H&E-stained section of a sentinel lymph node (breast cancer), from a whole-slide image, viewed at about 5×: the field is about 1.0 mm across.
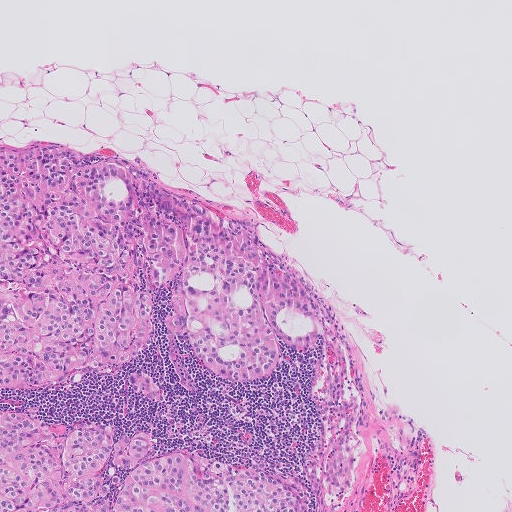
Boundaries of three metastatic tumour regions, simplified and listed clockwise, largest first: region 1: (49, 142), (130, 161), (316, 296), (321, 324), (260, 382), (205, 376), (161, 295), (160, 349), (138, 366), (0, 386), (0, 143); region 2: (0, 407), (147, 427), (172, 444), (279, 484), (304, 511), (0, 511); region 3: (145, 368), (162, 380), (170, 403), (155, 404), (140, 399), (126, 382), (132, 371).
Tumour covers about 30% of the frame.